H&E-stained section of a sentinel lymph node (breast cancer), from a whole-slide image, viewed at about 5×: the field is about 1 mm across.
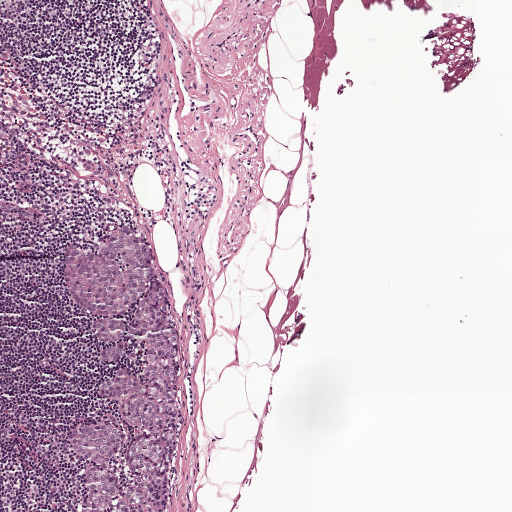
One metastatic tumour region; its boundary, reduced to 23 corners and listed clockwise: (125, 222), (148, 235), (179, 345), (180, 412), (166, 490), (169, 511), (76, 511), (81, 463), (70, 439), (77, 427), (103, 419), (115, 424), (123, 435), (114, 460), (121, 485), (128, 485), (133, 434), (101, 393), (111, 368), (100, 361), (90, 324), (58, 281), (67, 242).
Tumour covers about 10% of the frame.